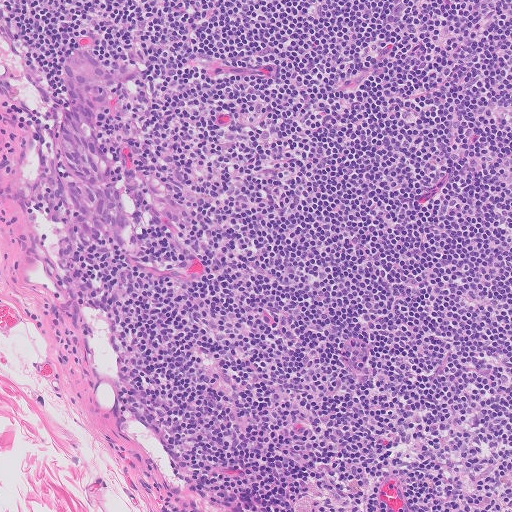
A 0.51-mm field of an H&E-stained sentinel lymph node from a breast-cancer patient (whole-slide image), shown at about 10×.
One metastatic tumour region; its boundary, reduced to 12 corners and listed clockwise: (86, 46), (110, 64), (119, 78), (119, 94), (104, 123), (128, 216), (118, 245), (101, 249), (72, 240), (53, 195), (54, 146), (71, 48).
Tumour covers about 5% of the frame.